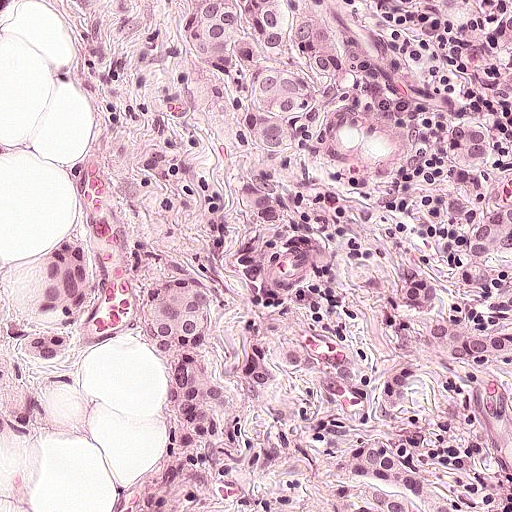
This is a crop of a whole-slide image: an H&E-stained breast-cancer sentinel lymph node section at roughly 20× magnification (the crop spans about 0.25 mm).
Question: Is any metastatic breast cancer visible in this crop?
Answer: Yes.
Metastatic tumour outline, simplified to 9 points and listed clockwise in crop pixels (x, y): (75, 0), (511, 0), (511, 511), (145, 511), (182, 376), (148, 285), (84, 214), (108, 136), (112, 56).
About 75% of the image area is annotated as tumour.